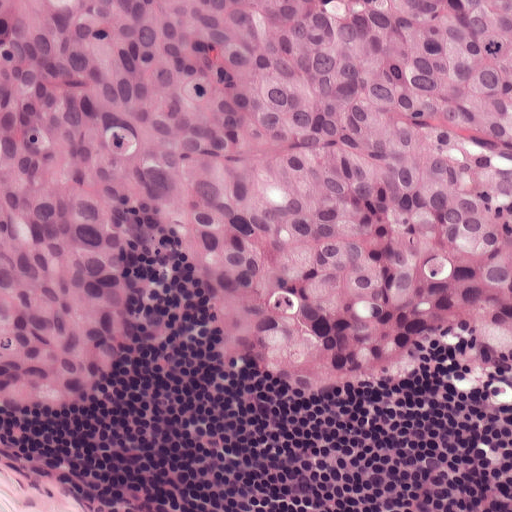
Lymph node section stained with H&E, from a whole-slide image of a breast-cancer sentinel node. Magnification about 20×, about 0.25 mm across the frame.
One metastatic tumour region; its boundary, reduced to 9 corners and listed clockwise: (0, 0), (511, 0), (511, 399), (366, 464), (274, 426), (167, 259), (148, 358), (65, 426), (0, 410).
About 80% of this field is tumour.